Lymph node section stained with H&E, from a whole-slide image of a breast-cancer sentinel node. Magnification about 2.5×, about 1.9 mm across the frame.
Question: 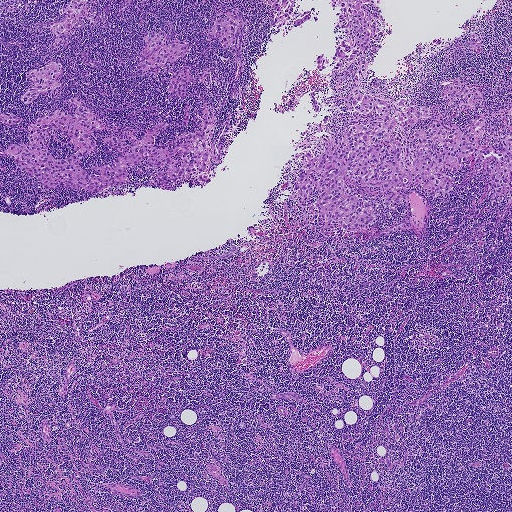
Estimate the proportion of this field that is metastatic tumour.

Choices:
 (A) about 10% to 20%
 (B) about 50% or more
 (C) about 25% to 45%
 (D) none: no tumour is outlined
 (E) about 5% or less

Answer: (A) about 10% to 20%
Outlines of the eight largest metastatic tumour regions, each a closed clockwise path in crop pixels (x, y), largest first: region 1: (331, 0), (372, 0), (361, 88), (389, 117), (402, 98), (430, 109), (407, 141), (483, 115), (481, 142), (504, 149), (511, 107), (511, 190), (499, 200), (490, 167), (461, 184), (473, 154), (444, 171), (442, 196), (415, 183), (388, 207), (345, 186), (373, 210), (360, 232), (326, 222), (313, 186), (304, 199), (295, 191), (301, 157), (383, 120), (375, 106), (352, 115), (360, 56), (318, 70), (348, 35); region 2: (73, 96), (105, 128), (89, 135), (96, 143), (78, 161), (87, 173), (101, 174), (91, 169), (128, 151), (109, 149), (105, 137), (130, 146), (164, 120), (154, 144), (202, 130), (206, 108), (214, 120), (193, 145), (218, 145), (208, 182), (194, 166), (160, 181), (166, 164), (147, 166), (148, 154), (128, 165), (124, 184), (50, 189), (6, 149), (31, 143), (27, 129), (38, 118), (72, 113), (66, 98); region 3: (159, 34), (169, 36), (164, 45), (180, 41), (187, 44), (187, 48), (181, 57), (154, 72), (143, 71), (141, 68), (141, 60), (144, 56), (142, 52), (145, 42), (144, 38), (148, 37); region 4: (50, 61), (58, 62), (61, 64), (61, 73), (56, 80), (60, 86), (59, 90), (56, 93), (39, 96), (29, 104), (24, 104), (21, 102), (20, 98), (24, 90), (32, 83), (31, 80), (24, 75), (26, 71), (43, 66); region 5: (228, 10), (235, 12), (243, 20), (243, 24), (237, 73), (234, 67), (233, 44), (227, 48), (224, 47), (216, 35), (210, 37), (207, 35), (210, 24), (219, 17), (226, 16); region 6: (71, 0), (87, 0), (83, 4), (87, 12), (85, 15), (81, 15), (83, 26), (72, 30), (65, 35), (60, 46), (53, 47), (52, 44), (55, 41), (48, 26), (50, 23), (62, 20), (65, 13), (61, 15), (58, 9); region 7: (454, 79), (467, 88), (478, 88), (484, 96), (483, 101), (474, 106), (446, 103), (441, 95), (442, 90), (447, 87), (439, 86), (439, 83); region 8: (266, 0), (289, 0), (291, 8), (289, 16), (292, 19), (296, 18), (304, 11), (308, 10), (317, 17), (317, 21), (313, 19), (312, 16), (307, 22), (296, 26), (293, 24), (294, 20), (282, 21), (271, 26), (271, 22), (277, 12), (267, 5).
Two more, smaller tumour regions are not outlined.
About 15% of the field is tumour.